Image:
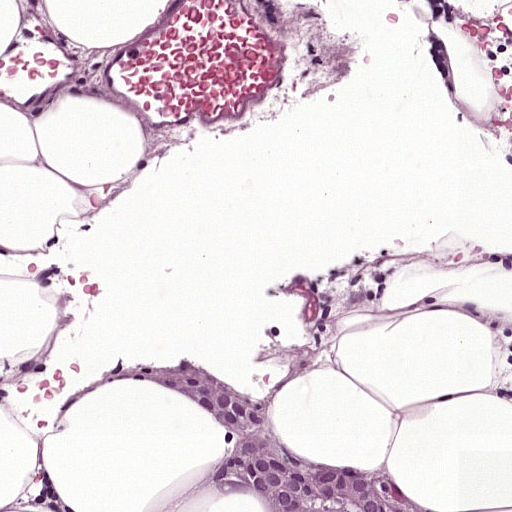
Lymph node section stained with H&E, from a whole-slide image of a breast-cancer sentinel node. Magnification about 20×, about 0.25 mm across the frame.
Question:
Describe where the metastatic carcinoma lies in this crop.
Answer:
Metastatic tumour outline, simplified to 9 points and listed clockwise in crop pixels (x, y): (191, 362), (261, 402), (298, 464), (379, 460), (435, 511), (276, 511), (218, 492), (240, 439), (143, 374).
The annotated tumour makes up about 5% of the crop.